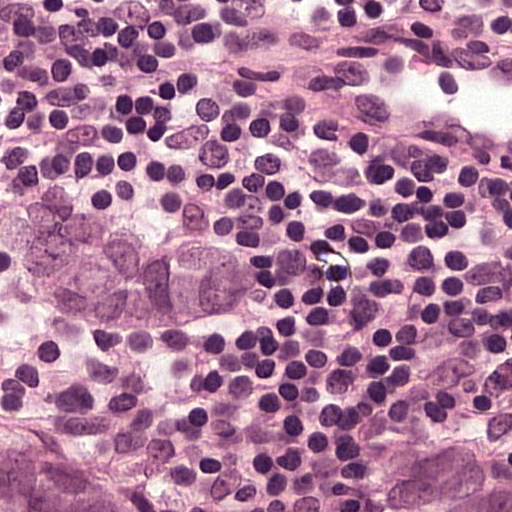
A 0.12-mm field of an H&E-stained sentinel lymph node from a breast-cancer patient (whole-slide image), shown at about 40×.
Question: Trace the edge of each tumour region in this crop, as (x, y) pixel points.
Answer: Outlines of three tumour regions, largest first (closed clockwise paths, crop pixels): region 1: (58, 187), (120, 206), (139, 240), (164, 231), (205, 249), (239, 243), (255, 249), (263, 265), (258, 303), (217, 325), (164, 331), (139, 342), (92, 340), (39, 315), (2, 275), (8, 212); region 2: (455, 414), (473, 414), (477, 419), (509, 428), (511, 511), (390, 511), (382, 487), (405, 442), (414, 433), (423, 433), (441, 419), (455, 419); region 3: (0, 386), (36, 419), (41, 428), (50, 432), (63, 455), (72, 459), (72, 464), (122, 505), (133, 511), (0, 511).
About 15% of the image area is annotated as tumour.